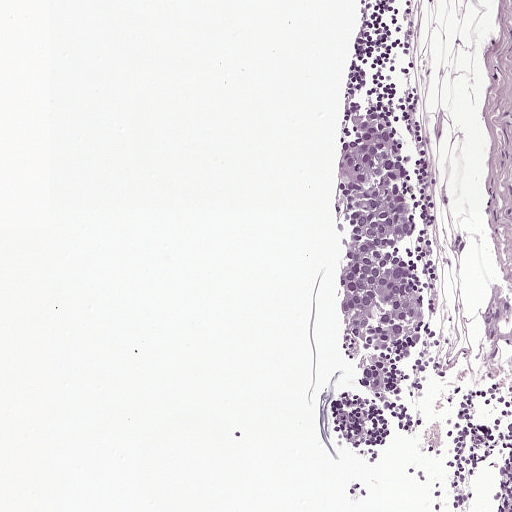
H&E-stained section of a sentinel lymph node (breast cancer), from a whole-slide image, viewed at about 10×: the field is about 0.5 mm across.
Question: Where is the metastatic tumour in this field?
Answer: One metastatic tumour region; its boundary, reduced to 19 corners and listed clockwise: (368, 106), (389, 117), (402, 141), (407, 188), (415, 206), (415, 227), (397, 240), (419, 302), (417, 323), (390, 359), (388, 381), (373, 396), (343, 332), (334, 285), (344, 238), (333, 171), (335, 150), (354, 139), (350, 118).
The annotated tumour makes up about 5% of the crop.